Question: 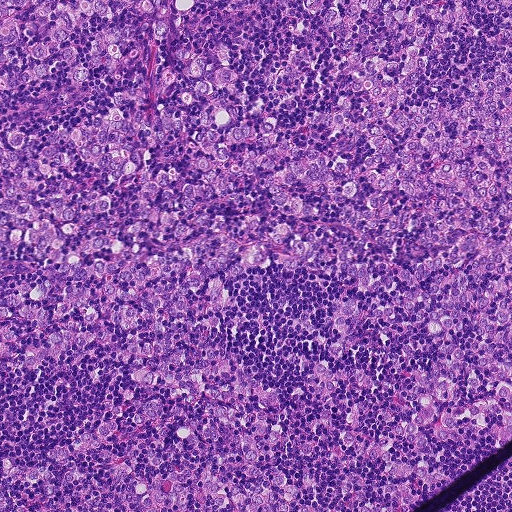
About what magnification does this crop show?

Choices:
 (A) about 20×
 (B) about 5×
 (C) about 2.5×
 (D) about 40×
 (E) about 10×

Answer: (E) about 10×
H&E-stained section of a sentinel lymph node (breast cancer), from a whole-slide image, viewed at about 10×: the field is about 0.46 mm across.